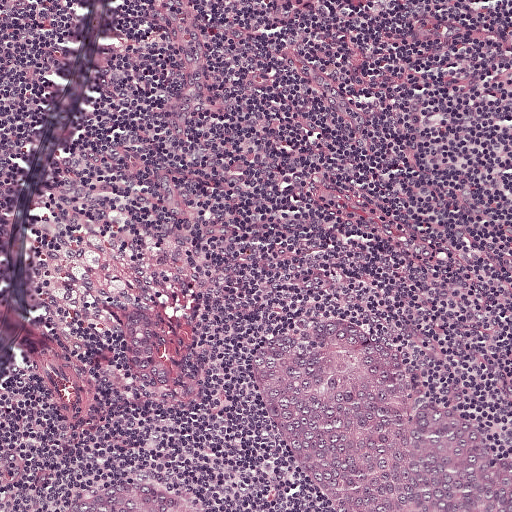
Lymph node section stained with H&E, from a whole-slide image of a breast-cancer sentinel node. Magnification about 10×, about 0.5 mm across the frame.
Boundaries of three metastatic tumour regions, simplified and listed clockwise, largest first: region 1: (316, 318), (396, 326), (442, 401), (507, 456), (511, 511), (331, 511), (297, 480), (250, 378), (253, 359), (263, 342); region 2: (121, 476), (156, 481), (179, 488), (197, 501), (201, 511), (58, 511), (78, 495); region 3: (134, 306), (154, 310), (161, 321), (156, 352), (177, 364), (190, 376), (198, 389), (194, 399), (176, 395), (161, 387), (136, 382), (124, 349), (125, 312).
About 15% of the image area is annotated as tumour.